Image:
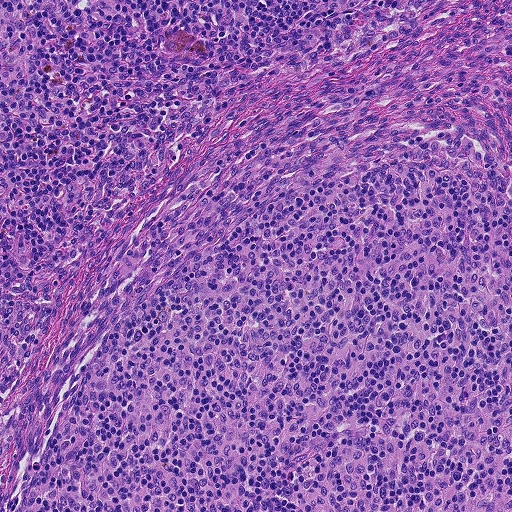
This is a crop of a whole-slide image: an H&E-stained breast-cancer sentinel lymph node section at roughly 10× magnification (the crop spans about 0.46 mm).
Question:
Is there metastatic carcinoma in this field?
Answer:
No: no metastatic tumour is outlined anywhere in this field.